Image:
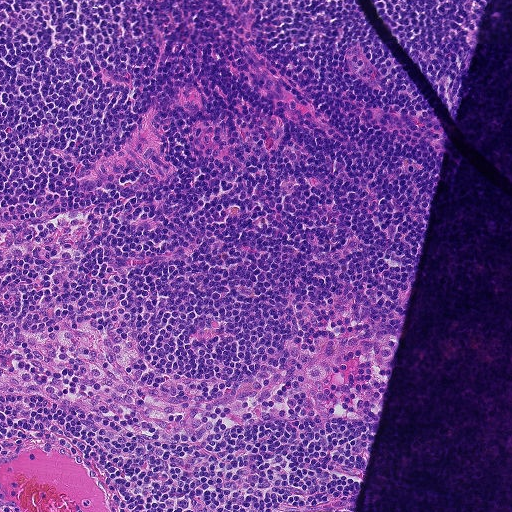
A 0.46-mm field of an H&E-stained sentinel lymph node from a breast-cancer patient (whole-slide image), shown at about 10×.
Question:
Is there metastatic carcinoma in this field?
Answer:
No: no metastatic tumour is outlined anywhere in this field.